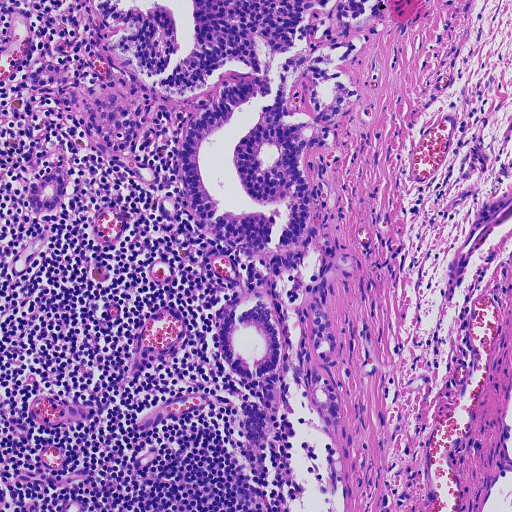
Lymph node section stained with H&E, from a whole-slide image of a breast-cancer sentinel node. Magnification about 10×, about 0.46 mm across the frame.
Seven metastatic tumour regions, each outlined as a closed clockwise path in crop pixels (x, y), largest first: region 1: (92, 0), (405, 0), (335, 67), (355, 78), (358, 96), (333, 124), (334, 145), (304, 152), (323, 276), (320, 294), (303, 293), (294, 306), (186, 202), (181, 153), (192, 121), (220, 84), (253, 72), (230, 62), (180, 100), (150, 86), (111, 49), (116, 31); region 2: (262, 287), (284, 336), (284, 355), (272, 413), (272, 432), (266, 450), (254, 452), (247, 442), (239, 405), (244, 398), (260, 406), (263, 383), (236, 378), (224, 363), (218, 345), (217, 326), (222, 308), (234, 295); region 3: (113, 82), (133, 104), (139, 117), (139, 132), (130, 144), (117, 150), (104, 146), (94, 135), (85, 114), (91, 100), (100, 89); region 4: (312, 366), (332, 379), (340, 398), (340, 417), (333, 433), (308, 404); region 5: (41, 58), (57, 62), (70, 72), (64, 86), (78, 90), (81, 105), (67, 110), (55, 100), (60, 88), (47, 90), (32, 86), (30, 70); region 6: (62, 166), (66, 183), (66, 196), (59, 208), (40, 214), (28, 206), (26, 191), (36, 180); region 7: (314, 300), (328, 312), (333, 330), (335, 350), (330, 367), (317, 356), (308, 338), (309, 319).
The annotated tumour makes up about 25% of the crop.